This is a crop of a whole-slide image: an H&E-stained breast-cancer sentinel lymph node section at roughly 40× magnification (the crop spans about 0.12 mm).
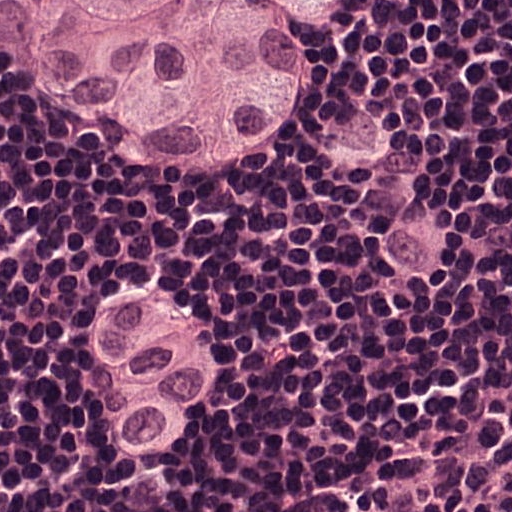
Question: Which parts of this field are metastatic tumour?
Answer: Outlines of three tumour regions, largest first (closed clockwise paths, crop pixels): region 1: (0, 0), (365, 0), (356, 24), (309, 61), (288, 133), (247, 161), (156, 165), (3, 105); region 2: (344, 90), (381, 93), (385, 127), (356, 152), (353, 165), (375, 152), (435, 149), (488, 171), (509, 171), (511, 272), (409, 268), (350, 246), (325, 215), (322, 193), (316, 190), (316, 121); region 3: (91, 277), (197, 280), (200, 309), (218, 334), (218, 359), (203, 402), (203, 430), (169, 454), (128, 454), (116, 446), (81, 440), (78, 355), (63, 349), (63, 315), (72, 293).
The annotated tumour makes up about 35% of the crop.